This is a crop of a whole-slide image: an H&E-stained breast-cancer sentinel lymph node section at roughly 10× magnification (the crop spans about 0.5 mm).
Image:
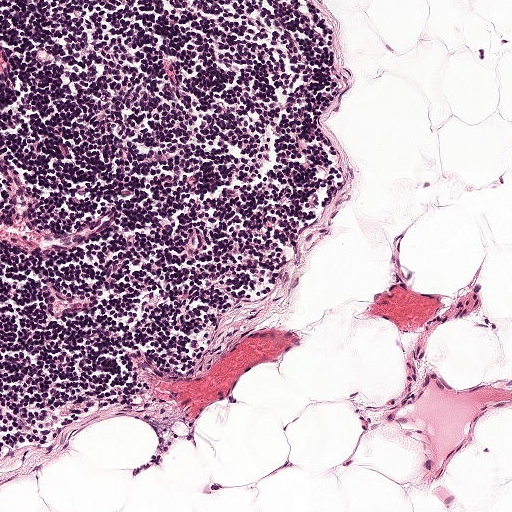
Question:
Is any metastatic breast cancer visible in this crop?
Answer:
No: no metastatic tumour is outlined anywhere in this field.